This is a crop of a whole-slide image: an H&E-stained breast-cancer sentinel lymph node section at roughly 2.5× magnification (the crop spans about 1.9 mm).
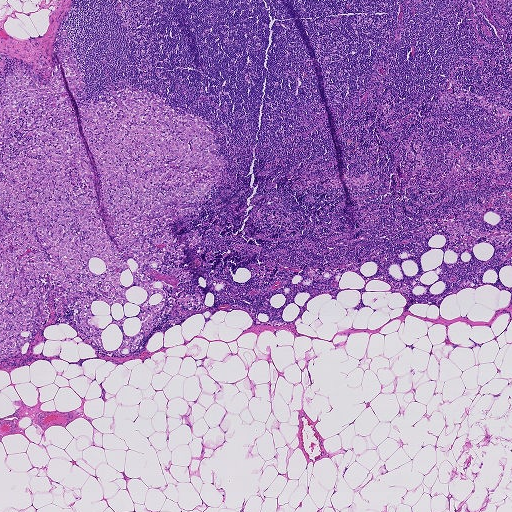
Metastatic tumour outline, simplified to 22 points and listed clockwise in crop pixels (x, y): (64, 28), (84, 75), (77, 105), (126, 88), (160, 95), (209, 123), (226, 165), (208, 200), (155, 233), (200, 240), (182, 264), (168, 252), (148, 269), (165, 300), (136, 349), (99, 347), (51, 295), (37, 334), (3, 359), (0, 81), (26, 69), (46, 86).
Tumour covers about 20% of the frame.